Image:
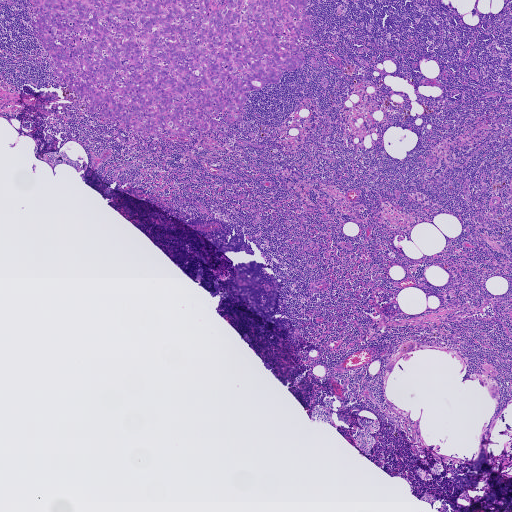
This is a crop of a whole-slide image: an H&E-stained breast-cancer sentinel lymph node section at roughly 2.5× magnification (the crop spans about 1.9 mm).
Question:
Where is the metastatic tumour in this field?
Answer:
Metastatic tumour outline, simplified to 17 points and listed clockwise in crop pixels (x, y): (28, 0), (309, 0), (315, 31), (298, 40), (302, 66), (245, 92), (240, 121), (228, 122), (227, 110), (210, 116), (215, 127), (194, 127), (188, 138), (147, 137), (89, 113), (89, 96), (53, 75).
About 10% of the image area is annotated as tumour.